Image:
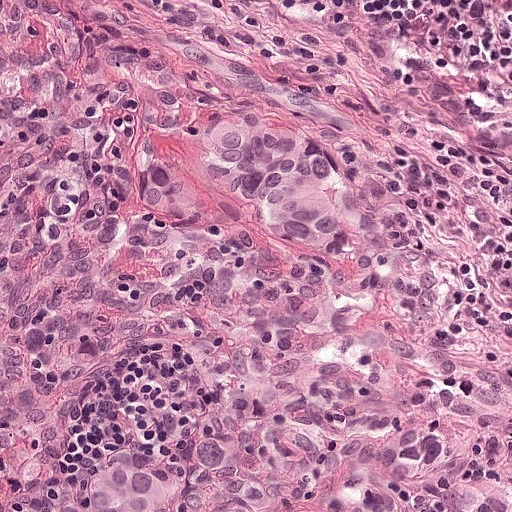
This is a crop of a whole-slide image: an H&E-stained breast-cancer sentinel lymph node section at roughly 20× magnification (the crop spans about 0.25 mm).
Question:
Is there metastatic carcinoma in this field?
Answer:
Yes.
Two metastatic tumour regions, each outlined as a closed clockwise path in crop pixels (x, y), largest first: region 1: (284, 342), (388, 378), (421, 375), (506, 426), (511, 511), (52, 511), (71, 460), (96, 436); region 2: (270, 97), (351, 152), (369, 184), (365, 266), (334, 273), (279, 246), (258, 228), (229, 188), (206, 174), (193, 130), (204, 120).
About 30% of the image area is annotated as tumour.